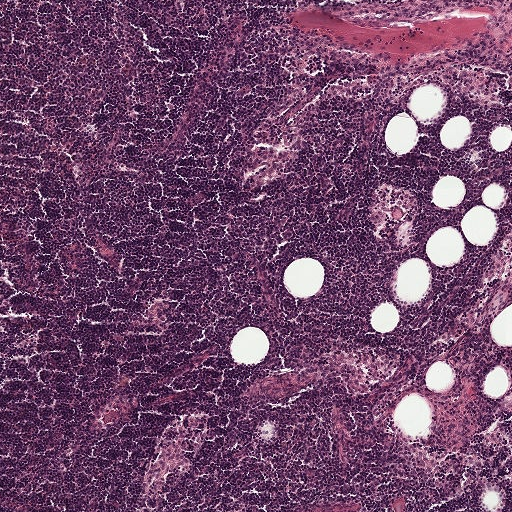
Lymph node section stained with H&E, from a whole-slide image of a breast-cancer sentinel node. Magnification about 5×, about 1 mm across the frame.
Question: Does this lymph node field contain metastatic tumour?
Answer: No: no metastatic tumour is outlined anywhere in this field.